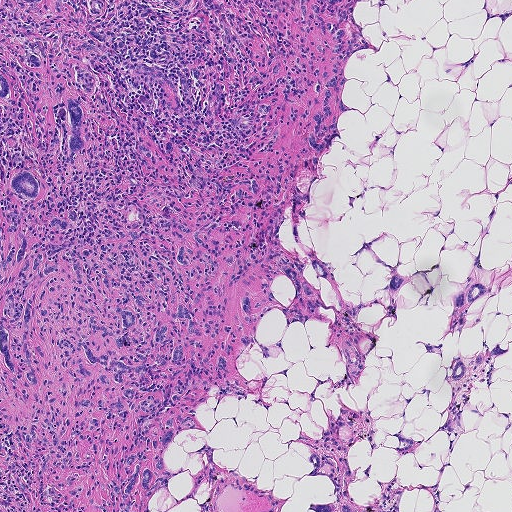
Lymph node section stained with H&E, from a whole-slide image of a breast-cancer sentinel node. Magnification about 5×, about 0.93 mm across the frame.
Eight metastatic tumour regions, each outlined as a closed clockwise path in crop pixels (x, y), largest first: region 1: (0, 0), (79, 0), (46, 27), (97, 81), (62, 259), (151, 220), (235, 212), (247, 178), (281, 248), (329, 278), (303, 273), (308, 322), (260, 312), (235, 362), (244, 398), (202, 400), (204, 430), (169, 440), (172, 474), (142, 511), (50, 507), (28, 458), (8, 476); region 2: (289, 0), (353, 0), (352, 20), (371, 48), (354, 52), (344, 64), (341, 94), (350, 110), (342, 112), (339, 120), (341, 139), (333, 140), (319, 156), (308, 201), (301, 205), (295, 201), (287, 178), (288, 171), (314, 151), (306, 139), (311, 125), (310, 117), (319, 105), (320, 74), (330, 45), (328, 37), (326, 51), (320, 54), (314, 48), (317, 32), (302, 33), (295, 27); region 3: (337, 502), (347, 502), (353, 508), (353, 511), (312, 511), (311, 510), (311, 504), (329, 505); region 4: (398, 431), (412, 441), (419, 443), (404, 454), (398, 455), (395, 448), (397, 441), (392, 436); region 5: (192, 174), (209, 179), (208, 184), (200, 191), (190, 188), (186, 183), (188, 178); region 6: (263, 102), (270, 105), (271, 110), (264, 119), (260, 123), (253, 121), (253, 115), (257, 104); region 7: (136, 144), (146, 146), (150, 150), (154, 154), (155, 159), (154, 164), (153, 164), (150, 160), (140, 154), (137, 150); region 8: (496, 346), (503, 349), (507, 349), (500, 355), (491, 354), (489, 352).
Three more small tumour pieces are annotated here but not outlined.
About 35% of this field is tumour.